H&E-stained section of a sentinel lymph node (breast cancer), from a whole-slide image, viewed at about 10×: the field is about 0.46 mm across.
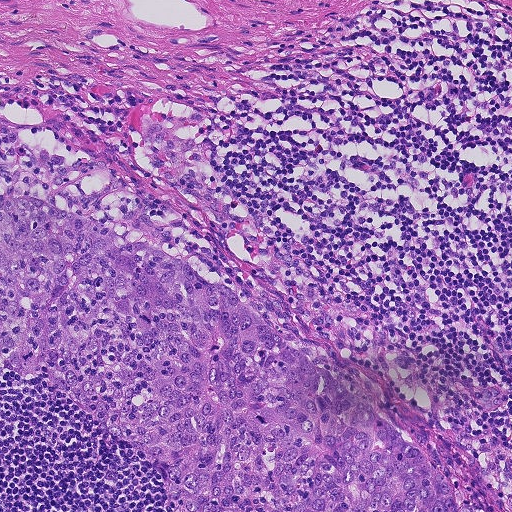
Question: Is there metastatic carcinoma in this field?
Answer: Yes.
One metastatic tumour region; its boundary, reduced to 6 corners and listed clockwise: (0, 193), (210, 266), (491, 511), (172, 511), (154, 466), (0, 369).
About 30% of the image area is annotated as tumour.